Question: 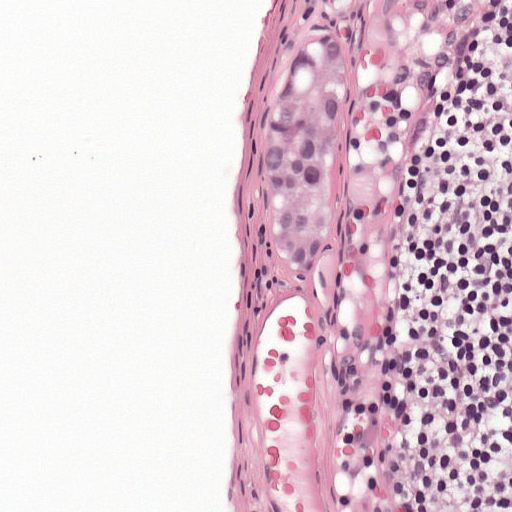
H&E-stained section of a sentinel lymph node (breast cancer), from a whole-slide image, viewed at about 20×: the field is about 0.25 mm across.
About how much of this crop is taken up by metastatic carcinoma?

Choices:
 (A) about 10% to 20%
 (B) about 25% to 45%
 (C) about 5% or less
 (D) none: no tumour is outlined
 (E) about 50% or more

Answer: (C) about 5% or less
About 5% of the field is tumour.
One metastatic tumour region; its boundary, reduced to 10 corners and listed clockwise: (325, 28), (343, 50), (352, 100), (352, 151), (329, 249), (299, 282), (272, 259), (261, 211), (268, 110), (288, 62).
Question: 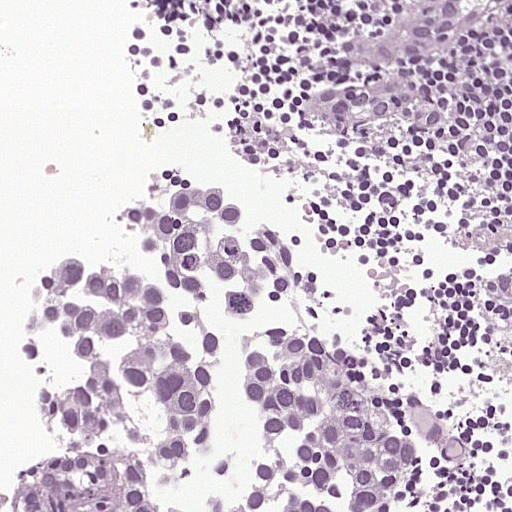
H&E-stained section of a sentinel lymph node (breast cancer), from a whole-slide image, viewed at about 20×: the field is about 0.25 mm across.
About how much of this crop is taken up by metastatic carcinoma?

Choices:
 (A) about 25% to 45%
 (B) about 10% to 20%
 (C) about 50% or more
 (D) about 5% or less
 (E) none: no tumour is outlined

Answer: (A) about 25% to 45%
About 40% of the field is tumour.
Metastatic tumour outline, simplified to 12 points and listed clockwise in crop pixels (x, y): (175, 178), (216, 188), (251, 212), (416, 449), (409, 511), (0, 511), (0, 481), (18, 447), (16, 313), (34, 270), (108, 232), (128, 196).
Question: 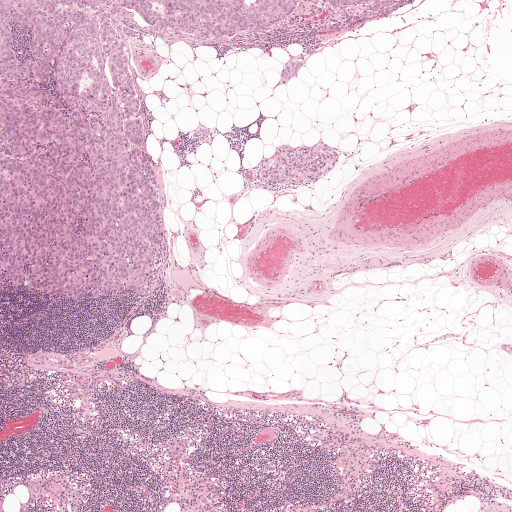
Lymph node section stained with H&E, from a whole-slide image of a breast-cancer sentinel node. Magnification about 2.5×, about 2.0 mm across the frame.
About how much of this crop is taken up by metastatic carcinoma?

Choices:
 (A) about 10% to 20%
 (B) about 50% or more
 (C) none: no tumour is outlined
 (D) about 5% or less
 (E) about 25% to 45%

Answer: (A) about 10% to 20%
About 20% of the field is tumour.
Outlines of five tumour regions, largest first (closed clockwise paths, crop pixels): region 1: (0, 0), (298, 0), (278, 25), (224, 39), (166, 31), (120, 9), (136, 29), (124, 36), (161, 183), (169, 237), (160, 273), (146, 294), (90, 303), (0, 289); region 2: (321, 140), (337, 153), (336, 161), (326, 174), (294, 184), (277, 184), (262, 178), (257, 171), (260, 163), (273, 154), (278, 147), (302, 144), (306, 147), (315, 145); region 3: (369, 0), (404, 0), (401, 3), (384, 10), (375, 12), (370, 5); region 4: (299, 60), (301, 61), (300, 67), (292, 78), (286, 82), (279, 82), (279, 76), (282, 70), (286, 64), (292, 61); region 5: (202, 126), (209, 130), (209, 138), (195, 141), (190, 135), (194, 128).
Question: 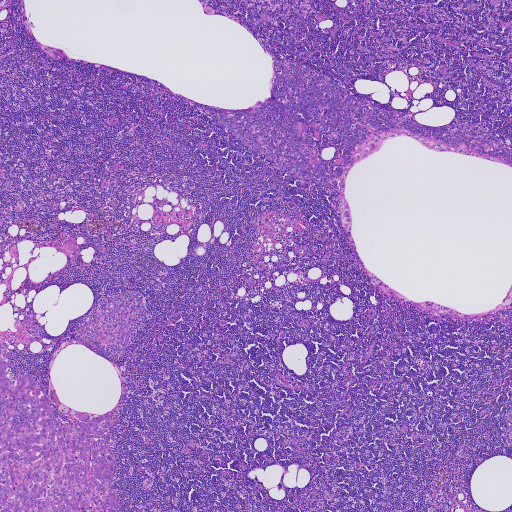
This is a crop of a whole-slide image: an H&E-stained breast-cancer sentinel lymph node section at roughly 2.5× magnification (the crop spans about 1.9 mm).
About how much of this crop is taken up by metastatic carcinoma?

Choices:
 (A) about 50% or more
 (B) about 5% or less
 (C) none: no tumour is outlined
 (D) about 25% to 45%
 (E) about 10% to 20%

Answer: (B) about 5% or less
About 5% of the field is tumour.
One metastatic tumour region; its boundary, reduced to 17 corners and listed clockwise: (0, 358), (12, 384), (18, 370), (22, 376), (29, 374), (36, 388), (43, 388), (61, 427), (111, 418), (99, 443), (112, 444), (110, 455), (117, 462), (111, 483), (121, 505), (106, 511), (0, 511).